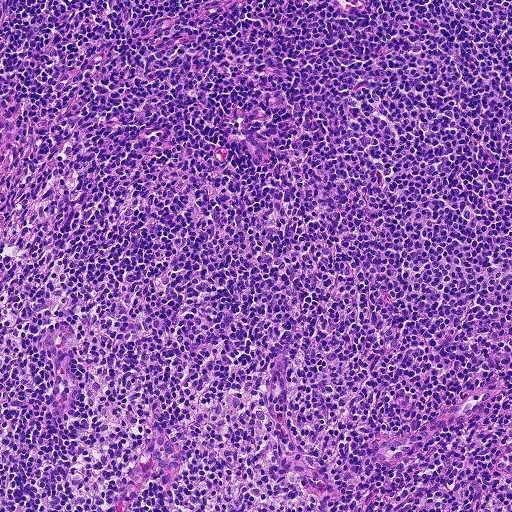
A 0.46-mm field of an H&E-stained sentinel lymph node from a breast-cancer patient (whole-slide image), shown at about 10×.
Question: Is there metastatic carcinoma in this field?
Answer: No. No metastatic tumour is outlined in this field.